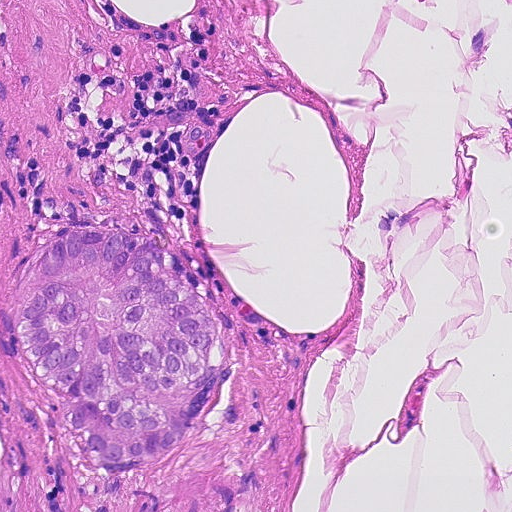
H&E-stained section of a sentinel lymph node (breast cancer), from a whole-slide image, viewed at about 20×: the field is about 0.23 mm across.
Tumour region outline (a closed clockwise path, crop pixels): (68, 230), (120, 232), (168, 251), (224, 341), (222, 393), (198, 437), (153, 468), (102, 466), (25, 360), (15, 330), (44, 245).
About 15% of the image area is annotated as tumour.